Question: 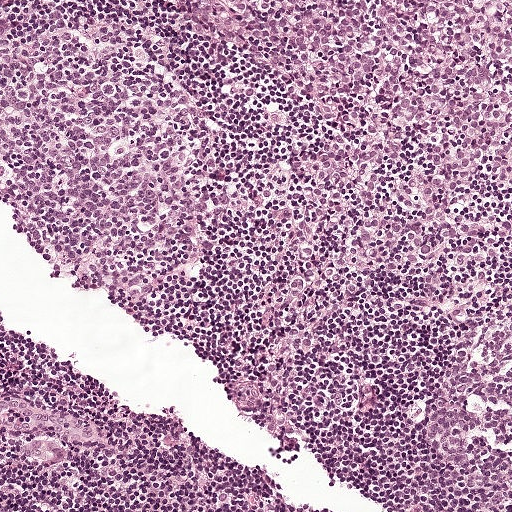
H&E-stained section of a sentinel lymph node (breast cancer), from a whole-slide image, viewed at about 10×: the field is about 0.5 mm across.
Estimate the proportion of this field that is metastatic tumour.

Choices:
 (A) about 50% or more
 (B) none: no tumour is outlined
 (C) about 5% or less
 (D) about 10% to 20%
 (E) about 25% to 45%

Answer: (D) about 10% to 20%
About 10% of the field is tumour.
Tumour region outline (a closed clockwise path, crop pixels): (511, 0), (511, 135), (494, 145), (450, 137), (416, 112), (407, 95), (291, 88), (155, 1).